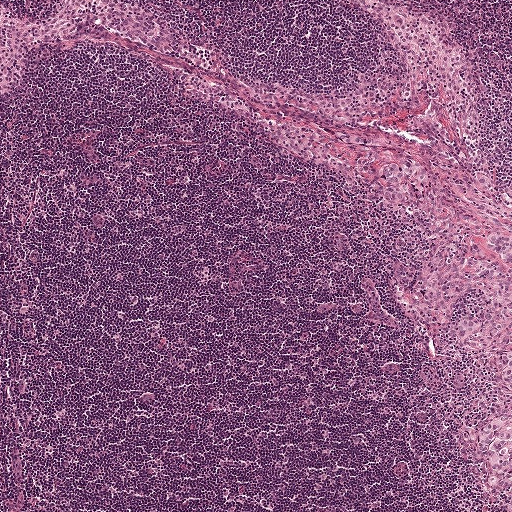
Lymph node section stained with H&E, from a whole-slide image of a breast-cancer sentinel node. Magnification about 5×, about 1 mm across the frame.
Boundaries of two metastatic tumour regions, simplified and listed clockwise, largest first: region 1: (415, 158), (422, 161), (428, 168), (429, 173), (423, 189), (410, 206), (389, 209), (382, 207), (376, 200), (376, 190), (381, 179), (381, 174), (377, 168), (390, 161); region 2: (503, 227), (511, 234), (511, 268), (500, 260), (496, 254), (487, 246), (484, 237), (486, 233).
One more annotated tumour region covers under 5% of the frame and lies mostly in its bottom right.
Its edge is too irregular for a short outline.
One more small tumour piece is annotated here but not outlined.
About 5% of this field is tumour.